Image:
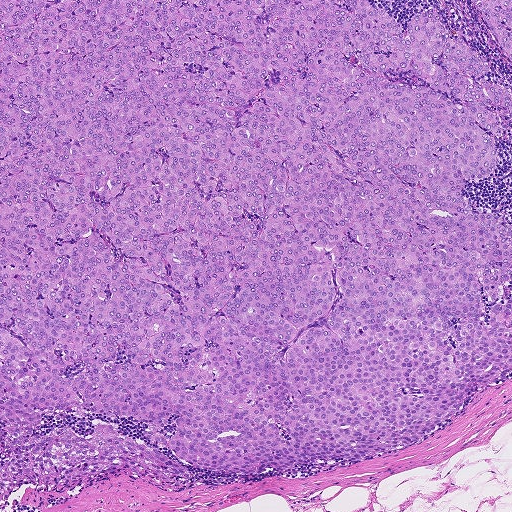
Lymph node section stained with H&E, from a whole-slide image of a breast-cancer sentinel node. Magnification about 5×, about 0.93 mm across the frame.
Question:
Is any metastatic breast cancer visible in this crop?
Answer:
Yes.
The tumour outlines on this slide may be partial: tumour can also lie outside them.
Boundaries of two metastatic tumour regions, simplified and listed clockwise, largest first: region 1: (0, 0), (368, 0), (405, 36), (435, 9), (486, 57), (469, 77), (511, 97), (511, 127), (478, 125), (499, 160), (461, 195), (511, 224), (502, 382), (412, 446), (254, 475), (188, 464), (134, 417), (51, 411), (42, 436), (110, 425), (193, 482), (111, 471), (24, 484), (4, 507); region 2: (473, 0), (511, 0), (511, 62), (499, 47).
About 85% of the image area is annotated as tumour.